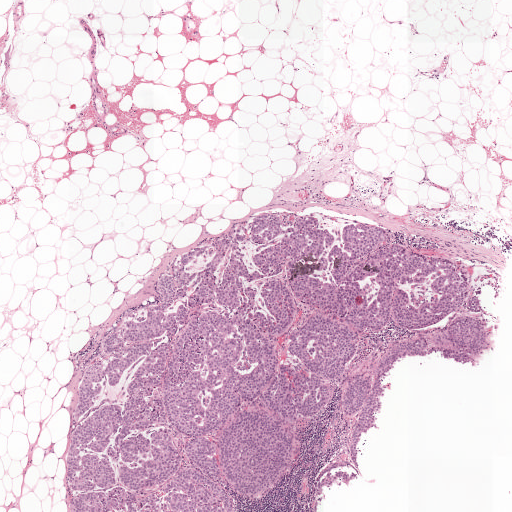
A 2.0-mm field of an H&E-stained sentinel lymph node from a breast-cancer patient (whole-slide image), shown at about 2.5×.
Metastatic tumour outline, simplified to 22 points and listed clockwise in crop pixels (x, y): (271, 210), (502, 274), (502, 300), (483, 300), (499, 340), (477, 366), (395, 368), (359, 445), (366, 476), (325, 489), (320, 511), (315, 479), (350, 460), (336, 390), (301, 417), (284, 480), (257, 502), (232, 491), (241, 511), (70, 511), (78, 370), (170, 263).
Tumour covers about 30% of the frame.